Image:
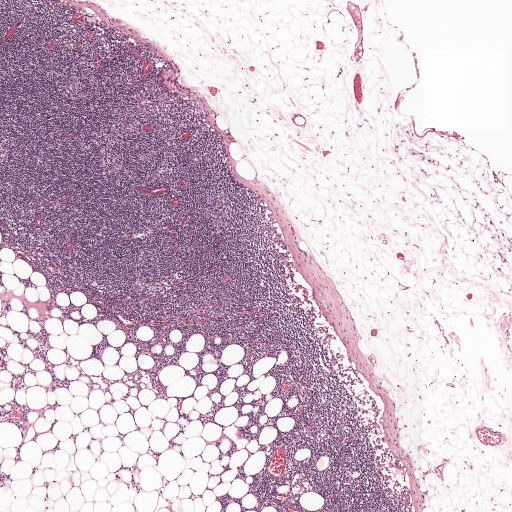
This is a crop of a whole-slide image: an H&E-stained breast-cancer sentinel lymph node section at roughly 2.5× magnification (the crop spans about 2.0 mm).
Question:
Which parts of this field are metastatic tumour? Answer with the outline of each region, in pixels.
Answer:
One metastatic tumour region; its boundary, reduced to 10 corners and listed clockwise: (186, 153), (193, 153), (198, 154), (203, 158), (203, 162), (203, 165), (201, 165), (194, 164), (184, 156), (184, 154).
The annotated tumour makes up under 5% of the crop.